Question: 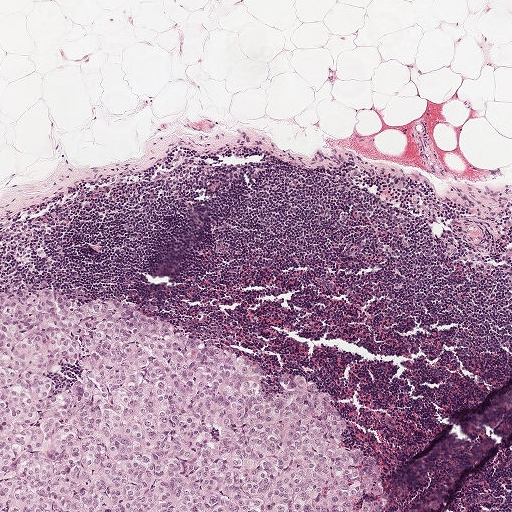
A 1-mm field of an H&E-stained sentinel lymph node from a breast-cancer patient (whole-slide image), shown at about 5×.
About how much of this crop is taken up by metastatic carcinoma?

Choices:
 (A) about 5% or less
 (B) about 50% or more
 (C) about 25% to 45%
 (D) about 10% to 20%
 (E) none: no tumour is outlined

Answer: (C) about 25% to 45%
About 25% of the field is tumour.
Metastatic tumour outline, simplified to 11 points and listed clockwise in crop pixels (x, y): (0, 288), (152, 312), (261, 366), (272, 396), (286, 373), (309, 379), (343, 417), (344, 446), (377, 459), (362, 511), (0, 511).